Lymph node section stained with H&E, from a whole-slide image of a breast-cancer sentinel node. Magnification about 20×, about 0.23 mm across the frame.
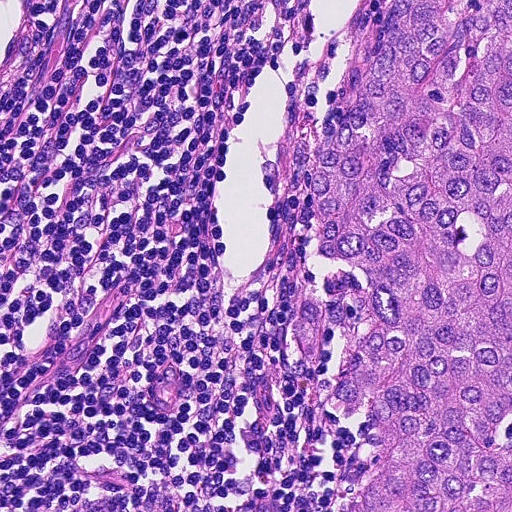
Metastatic tumour is annotated in this field.
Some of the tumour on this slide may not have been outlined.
Tumour region outline (a closed clockwise path, crop pixels): (383, 0), (511, 0), (511, 511), (341, 511), (370, 458), (370, 398), (336, 410), (322, 382), (370, 300), (362, 270), (305, 240), (305, 208), (326, 113).
About 35% of the image area is annotated as tumour.